Lymph node section stained with H&E, from a whole-slide image of a breast-cancer sentinel node. Magnification about 20×, about 0.23 mm across the frame.
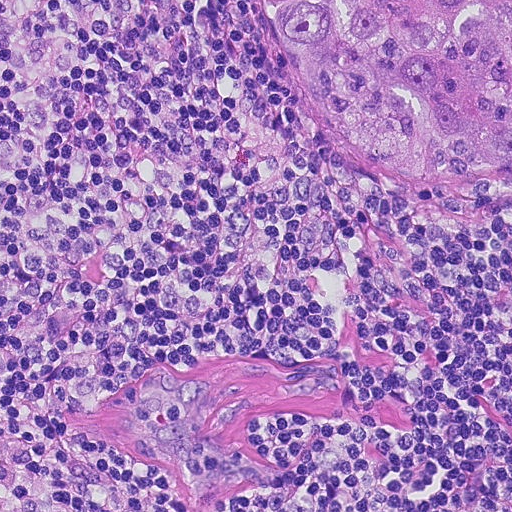
Question: Outline the metastatic carcinoma in this image, as closed paths of (x, y) pixel coordinates.
Answer: Tumour region outline (a closed clockwise path, crop pixels): (263, 0), (511, 0), (511, 190), (412, 179), (361, 164), (324, 128).
Tumour covers about 15% of the frame.